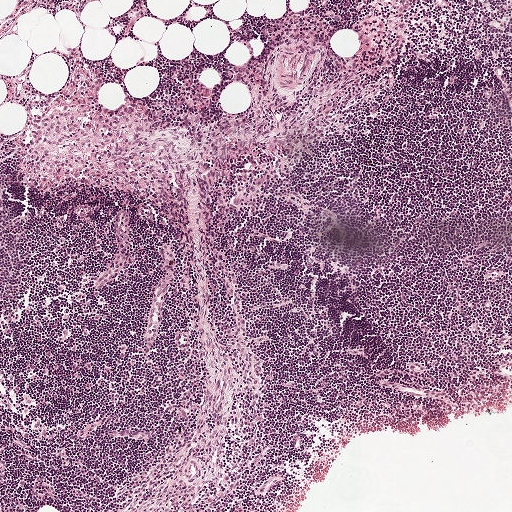
Lymph node section stained with H&E, from a whole-slide image of a breast-cancer sentinel node. Magnification about 5×, about 1 mm across the frame.
Question: Is any metastatic breast cancer visible in this crop?
Answer: No. No metastatic tumour is outlined in this field.